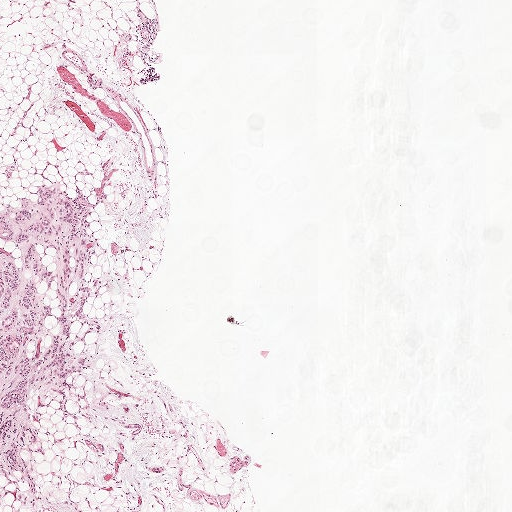
Lymph node section stained with H&E, from a whole-slide image of a breast-cancer sentinel node. Magnification about 2.5×, about 2.0 mm across the frame.
Boundaries of two metastatic tumour regions, simplified and listed clockwise, largest first: region 1: (46, 184), (80, 203), (86, 231), (100, 244), (84, 282), (95, 293), (82, 304), (88, 324), (70, 326), (70, 334), (85, 333), (74, 350), (87, 363), (68, 378), (62, 391), (67, 399), (39, 389), (28, 400), (48, 459), (22, 451), (24, 470), (0, 475), (0, 211), (2, 204); region 2: (8, 165), (14, 166), (14, 171), (11, 174), (13, 177), (8, 180), (6, 180), (5, 176), (2, 173).
About 5% of this field is tumour.